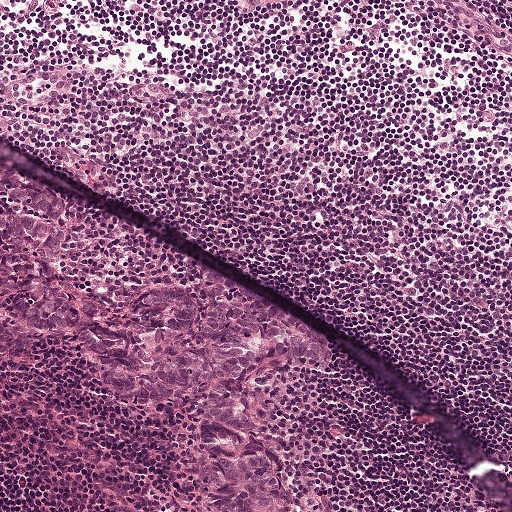
This is a crop of a whole-slide image: an H&E-stained breast-cancer sentinel lymph node section at roughly 10× magnification (the crop spans about 0.5 mm).
Outlines of two tumour regions, largest first (closed clockwise paths, crop pixels): region 1: (0, 260), (62, 277), (98, 300), (120, 301), (164, 286), (246, 299), (307, 330), (333, 363), (324, 374), (271, 371), (252, 386), (252, 414), (285, 444), (309, 511), (219, 511), (196, 458), (198, 412), (184, 404), (114, 404), (68, 341), (0, 314); region 2: (0, 166), (30, 175), (45, 185), (61, 198), (71, 214), (67, 253), (60, 261), (36, 260), (0, 251).
Tumour covers about 15% of the frame.